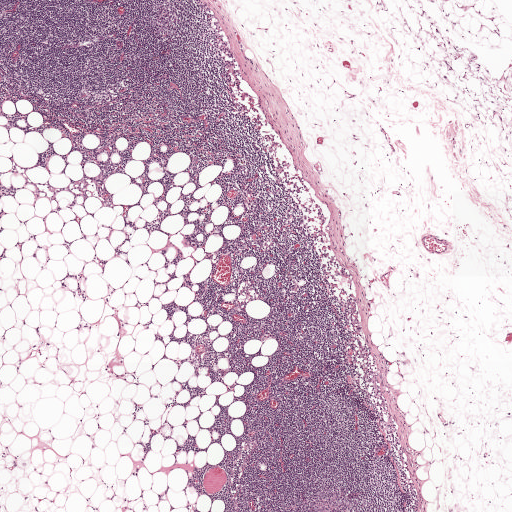
A 2.0-mm field of an H&E-stained sentinel lymph node from a breast-cancer patient (whole-slide image), shown at about 2.5×.